A 0.5-mm field of an H&E-stained sentinel lymph node from a breast-cancer patient (whole-slide image), shown at about 10×.
Image:
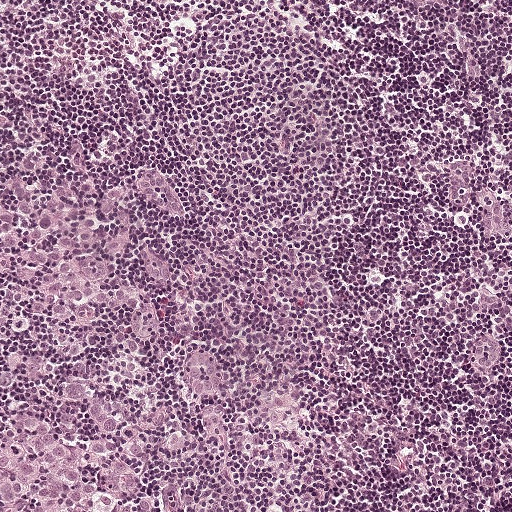
Question:
Does this lymph node field contain metastatic tumour?
Answer:
Yes.
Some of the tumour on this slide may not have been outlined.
The outlined metastatic tumour's edge, as a closed clockwise path of 14 points: (69, 156), (105, 174), (136, 214), (172, 269), (164, 340), (291, 407), (281, 454), (252, 467), (174, 465), (146, 490), (145, 511), (0, 511), (0, 171), (31, 157).
The annotated tumour makes up about 25% of the crop.